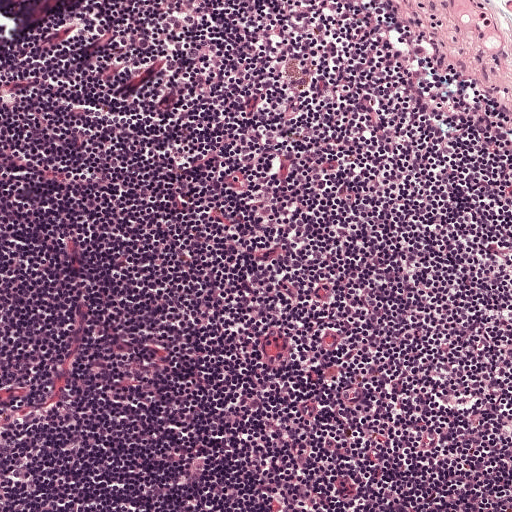
H&E-stained section of a sentinel lymph node (breast cancer), from a whole-slide image, viewed at about 10×: the field is about 0.5 mm across.